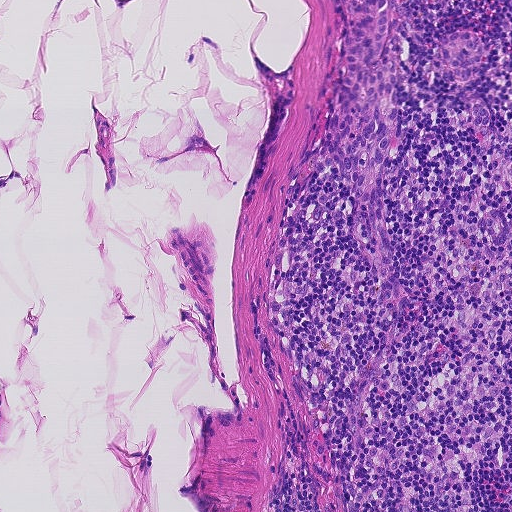
H&E-stained section of a sentinel lymph node (breast cancer), from a whole-slide image, viewed at about 10×: the field is about 0.46 mm across.
Boundaries of two metastatic tumour regions, simplified and listed clockwise, largest first: region 1: (341, 0), (388, 0), (391, 26), (383, 60), (392, 59), (398, 73), (390, 95), (389, 102), (398, 111), (385, 158), (382, 222), (375, 230), (385, 272), (375, 270), (369, 228), (360, 222), (354, 190), (334, 164), (330, 132), (347, 70); region 2: (450, 31), (473, 31), (482, 37), (486, 47), (486, 58), (483, 69), (476, 78), (467, 82), (456, 82), (436, 74), (429, 65), (439, 45), (441, 34).
Tumour covers about 5% of the frame.